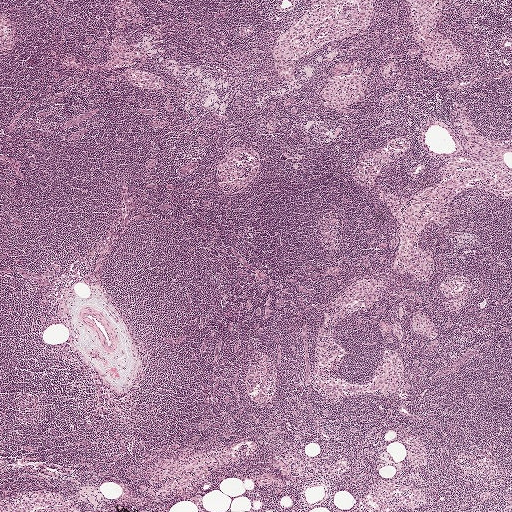
A 2.0-mm field of an H&E-stained sentinel lymph node from a breast-cancer patient (whole-slide image), shown at about 2.5×.
Question: Is any metastatic breast cancer visible in this crop?
Answer: No. No metastatic tumour is outlined in this field.

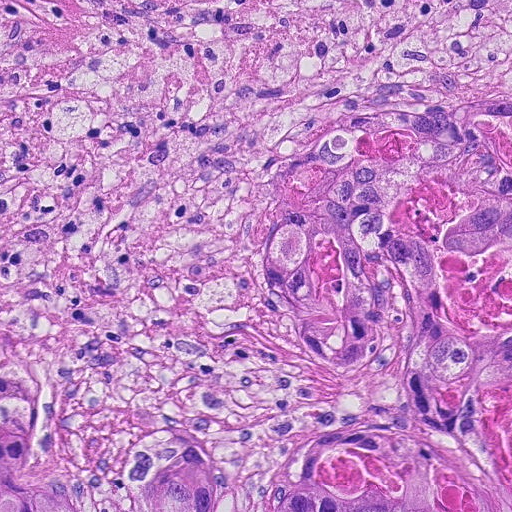
H&E-stained section of a sentinel lymph node (breast cancer), from a whole-slide image, viewed at about 20×: the field is about 0.23 mm across.
Question: Is any metastatic breast cancer visible in this crop?
Answer: Yes.
Metastatic tumour outline, simplified to 23 points and listed clockwise in crop pixels (x, y): (402, 81), (511, 96), (511, 511), (0, 511), (0, 377), (42, 377), (59, 440), (95, 476), (113, 478), (134, 434), (180, 421), (234, 488), (284, 476), (305, 432), (396, 395), (406, 353), (366, 379), (316, 367), (281, 334), (254, 294), (256, 198), (310, 117), (354, 92).
The annotated tumour makes up about 45% of the crop.

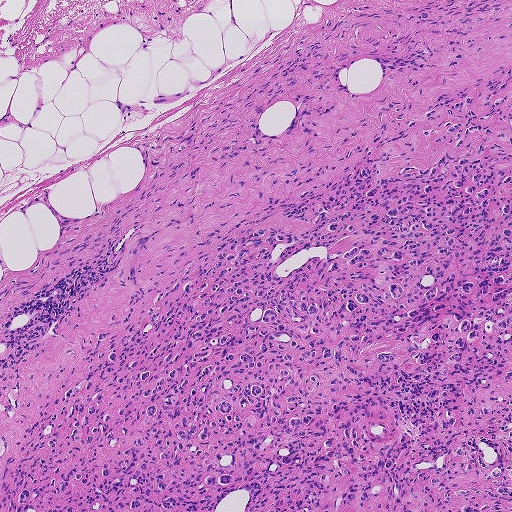
This is a crop of a whole-slide image: an H&E-stained breast-cancer sentinel lymph node section at roughly 5× magnification (the crop spans about 0.93 mm).
Question: Is any metastatic breast cancer visible in this crop?
Answer: Yes.
Tumour region outline (a closed clockwise path, crop pixels): (510, 73), (511, 511), (11, 511), (0, 436), (18, 436), (86, 374), (99, 331), (135, 327), (229, 233), (294, 233), (365, 164), (388, 178), (429, 163), (432, 149), (406, 122).
The annotated tumour makes up about 50% of the crop.

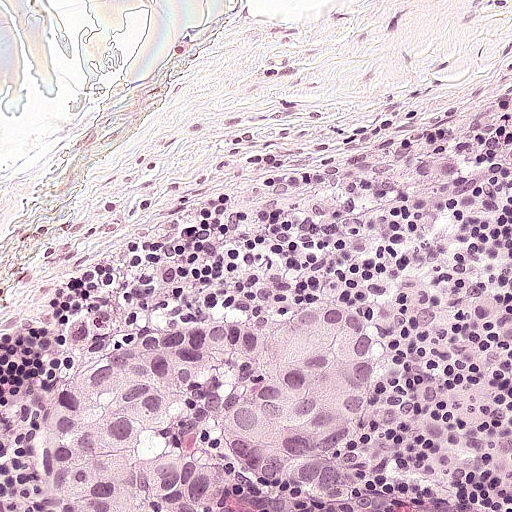
This is a crop of a whole-slide image: an H&E-stained breast-cancer sentinel lymph node section at roughly 20× magnification (the crop spans about 0.25 mm).
Question: Is any metastatic breast cancer visible in this crop?
Answer: Yes.
Metastatic tumour outline, simplified to 14 points and listed clockwise in crop pixels (x, y): (326, 294), (372, 322), (381, 363), (356, 430), (328, 452), (311, 452), (283, 480), (219, 498), (214, 511), (46, 510), (40, 418), (58, 382), (176, 300), (225, 313).
About 20% of this field is tumour.